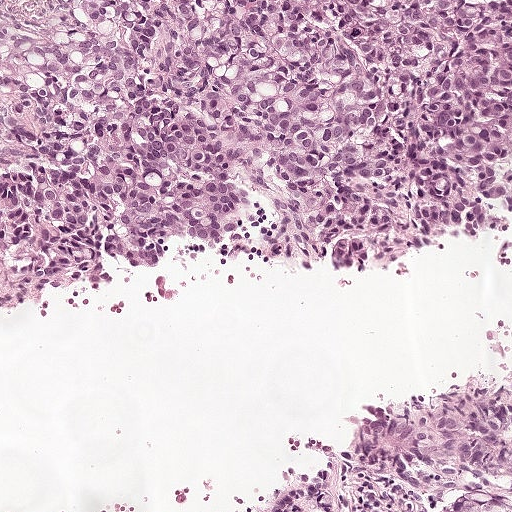
Lymph node section stained with H&E, from a whole-slide image of a breast-cancer sentinel node. Magnification about 10×, about 0.5 mm across the frame.
Outlines of two tumour regions, largest first (closed clockwise paths, crop pixels): region 1: (0, 0), (511, 0), (511, 251), (466, 230), (441, 260), (399, 269), (193, 247), (1, 312); region 2: (509, 395), (511, 511), (269, 511), (282, 497), (327, 470), (348, 427), (372, 408).
About 60% of this field is tumour.